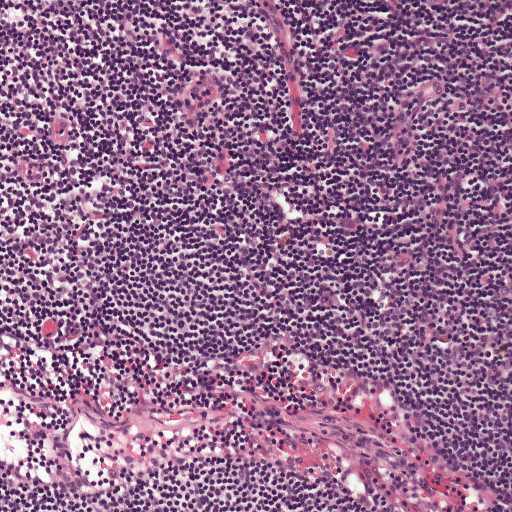
Lymph node section stained with H&E, from a whole-slide image of a breast-cancer sentinel node. Magnification about 10×, about 0.5 mm across the frame.